Question: 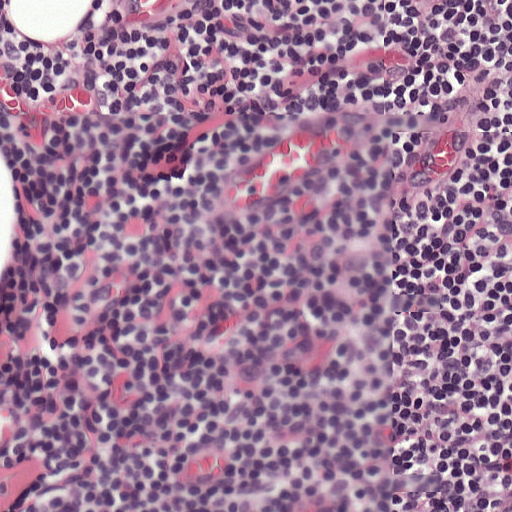
Which magnification is this H&E lymph node field most likely shown at?

Choices:
 (A) about 20×
 (B) about 10×
 (C) about 40×
 (D) about 2.5×
 (E) about 5×

Answer: (A) about 20×
This is a crop of a whole-slide image: an H&E-stained breast-cancer sentinel lymph node section at roughly 20× magnification (the crop spans about 0.25 mm).
Question: 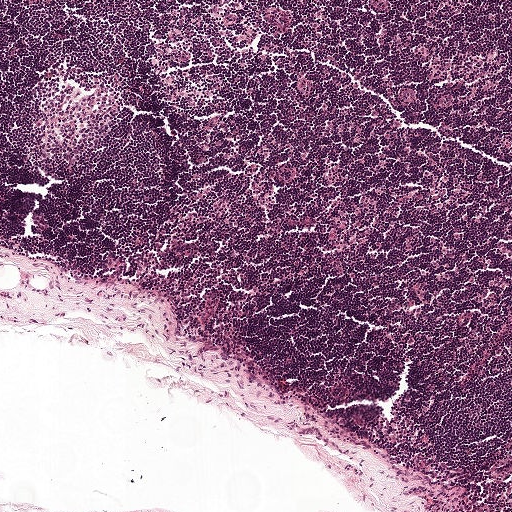
Which magnification is this H&E lymph node field most likely shown at?

Choices:
 (A) about 5×
 (B) about 10×
 (C) about 40×
 (D) about 2.5×
 (E) about 20×

Answer: (A) about 5×
H&E-stained section of a sentinel lymph node (breast cancer), from a whole-slide image, viewed at about 5×: the field is about 1 mm across.
Question: 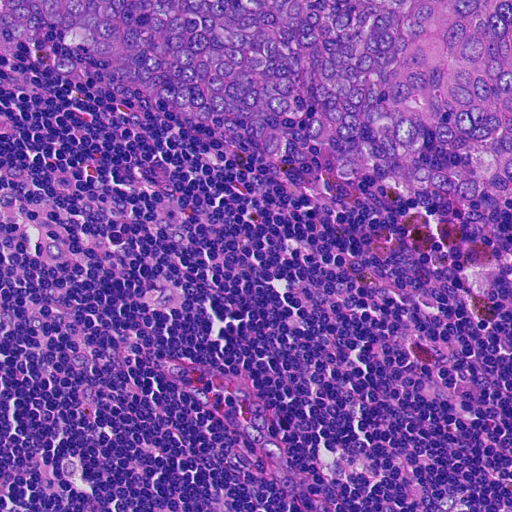
Which magnification is this H&E lymph node field most likely shown at?

Choices:
 (A) about 10×
 (B) about 5×
 (C) about 2.5×
 (D) about 40×
 (E) about 20×

Answer: (E) about 20×
This is a crop of a whole-slide image: an H&E-stained breast-cancer sentinel lymph node section at roughly 20× magnification (the crop spans about 0.23 mm).
Metastatic tumour outline, simplified to 10 points and listed clockwise in crop pixels (x, y): (0, 0), (511, 0), (511, 200), (486, 214), (382, 182), (340, 185), (270, 162), (142, 92), (62, 73), (6, 38).
The annotated tumour makes up about 30% of the crop.
Question: 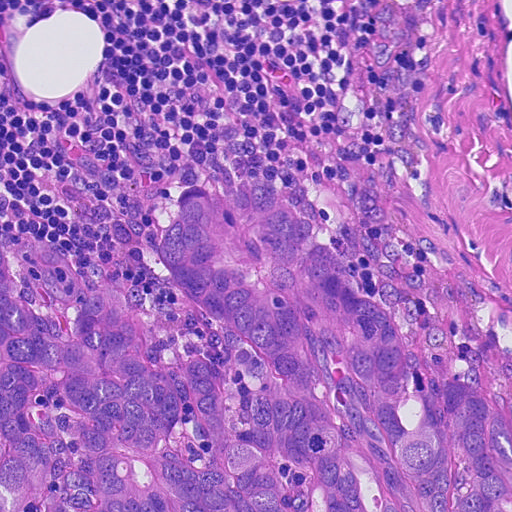
Which magnification is this H&E lymph node field most likely shown at?

Choices:
 (A) about 5×
 (B) about 2.5×
 (C) about 10×
 (D) about 40×
 (E) about 20×

Answer: (E) about 20×
This is a crop of a whole-slide image: an H&E-stained breast-cancer sentinel lymph node section at roughly 20× magnification (the crop spans about 0.23 mm).
Tumour region outline (a closed clockwise path, crop pixels): (196, 186), (280, 194), (414, 354), (496, 396), (511, 422), (511, 511), (0, 511), (0, 240), (41, 320), (68, 335), (92, 288), (120, 288), (149, 324), (162, 366), (193, 354), (221, 364), (222, 331), (165, 266), (158, 238).
Tumour covers about 45% of the frame.